H&E-stained section of a sentinel lymph node (breast cancer), from a whole-slide image, viewed at about 10×: the field is about 0.5 mm across.
Question: 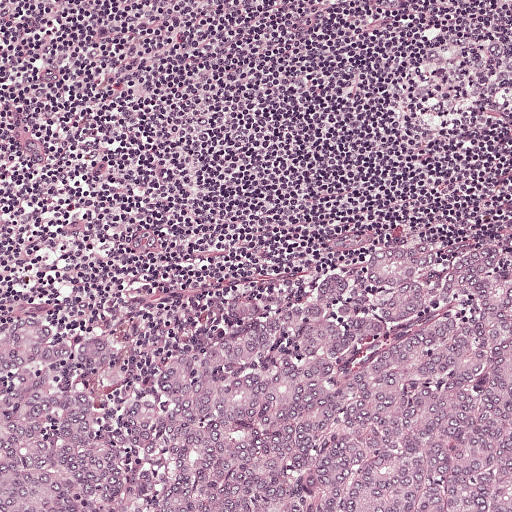
Roughly what share of this field is metastatic tumour?

Choices:
 (A) none: no tumour is outlined
 (B) about 5% or less
 (C) about 10% to 20%
 (D) about 25% to 45%
 (E) about 50% or more

Answer: (D) about 25% to 45%
About 45% of the field is tumour.
The outlined metastatic tumour's edge, as a closed clockwise path of 10 points: (421, 242), (507, 243), (511, 511), (0, 511), (0, 318), (44, 319), (143, 350), (204, 332), (224, 295), (263, 305).